This is a crop of a whole-slide image: an H&E-stained breast-cancer sentinel lymph node section at roughly 10× magnification (the crop spans about 0.5 mm).
Question: 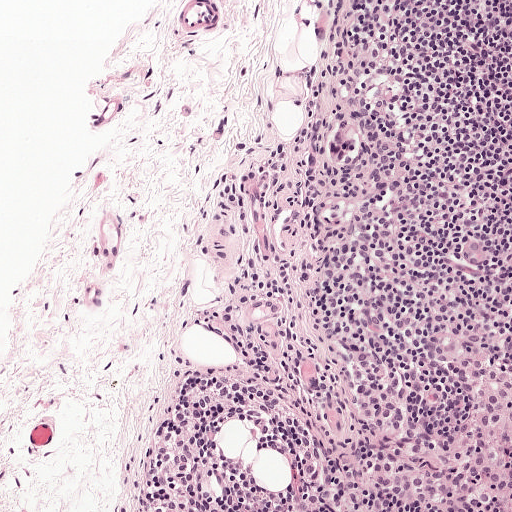
About how much of this crop is taken up by metastatic carcinoma?

Choices:
 (A) about 5% or less
 (B) none: no tumour is outlined
 (C) about 10% to 20%
 (D) about 25% to 45%
 (E) about 50% or more

Answer: (A) about 5% or less
Under 5% of the field is tumour.
The outlined metastatic tumour's edge, as a closed clockwise path of 9 points: (344, 118), (354, 124), (359, 142), (356, 158), (347, 165), (338, 165), (330, 160), (330, 141), (332, 132).